Question: 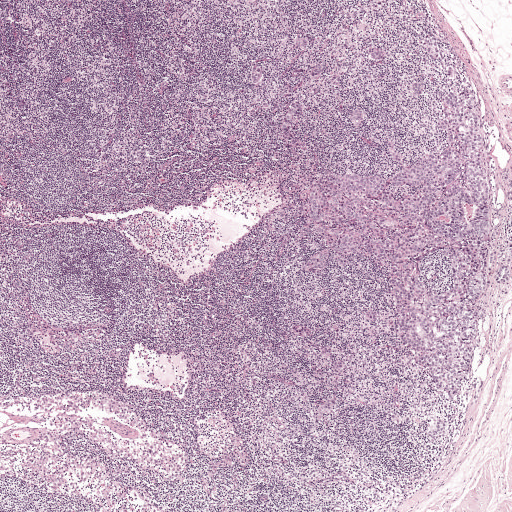
A 2.0-mm field of an H&E-stained sentinel lymph node from a breast-cancer patient (whole-slide image), shown at about 2.5×.
What fraction of the image area is metastatic tumour?

Choices:
 (A) none: no tumour is outlined
 (B) about 25% to 45%
 (C) about 5% or less
 (D) about 50% or more
 (E) about 10% to 20%

Answer: (E) about 10% to 20%
The eight largest tumour regions' boundaries, simplified and listed clockwise, largest first: region 1: (472, 85), (494, 206), (489, 260), (497, 251), (476, 363), (450, 410), (396, 337), (393, 312), (372, 322), (363, 316), (372, 305), (382, 314), (392, 309), (392, 297), (380, 293), (386, 266), (355, 254), (342, 271), (330, 249), (331, 267), (309, 275), (306, 259), (326, 242), (309, 228), (263, 249), (299, 226), (293, 215), (261, 233), (265, 223), (304, 204), (293, 197), (293, 179), (326, 167), (392, 172), (387, 135), (409, 161), (438, 152), (436, 86); region 2: (293, 322), (311, 325), (315, 331), (312, 336), (313, 343), (319, 345), (324, 344), (330, 345), (333, 350), (333, 359), (344, 359), (346, 362), (344, 376), (332, 375), (336, 394), (340, 399), (339, 411), (328, 416), (322, 426), (316, 424), (313, 418), (314, 411), (323, 401), (333, 395), (330, 373), (314, 379), (306, 370), (308, 364), (314, 363), (324, 371), (330, 372), (331, 360), (319, 357), (318, 351), (315, 346), (310, 342), (291, 336), (286, 331), (288, 325); region 3: (444, 418), (449, 427), (449, 433), (447, 439), (437, 445), (430, 444), (426, 440), (424, 435), (424, 428), (432, 419); region 4: (301, 102), (303, 107), (301, 120), (295, 123), (292, 135), (286, 138), (279, 129), (281, 116), (289, 106); region 5: (430, 35), (439, 38), (442, 45), (441, 58), (435, 60), (430, 60), (425, 56), (424, 44), (426, 38); region 6: (358, 106), (367, 113), (367, 120), (365, 126), (361, 129), (351, 125), (347, 120), (348, 114); region 7: (425, 77), (428, 82), (427, 87), (417, 94), (410, 95), (405, 92), (406, 87), (410, 82); region 8: (376, 46), (385, 47), (388, 53), (387, 59), (381, 63), (375, 63), (370, 60), (368, 54), (371, 49).
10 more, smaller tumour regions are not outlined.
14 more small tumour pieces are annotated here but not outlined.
About 15% of the field is tumour.